A 2.0-mm field of an H&E-stained sentinel lymph node from a breast-cancer patient (whole-slide image), shown at about 2.5×.
Question: 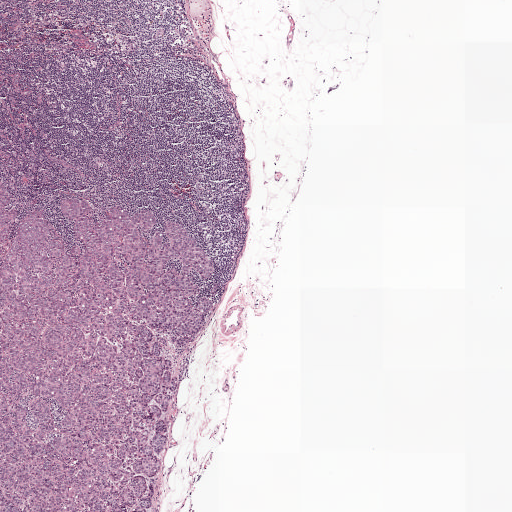
Roughly what share of this field is metastatic tumour?

Choices:
 (A) about 10% to 20%
 (B) about 50% or more
 (C) none: no tumour is outlined
 (D) about 25% to 45%
 (E) about 5% or less

Answer: (A) about 10% to 20%
About 20% of the field is tumour.
One metastatic tumour region; its boundary, reduced to 23 corners and listed clockwise: (0, 185), (19, 211), (10, 242), (41, 208), (78, 260), (86, 251), (85, 244), (59, 209), (74, 197), (95, 222), (108, 206), (146, 210), (149, 240), (177, 221), (213, 263), (187, 277), (193, 309), (213, 305), (190, 351), (163, 347), (178, 389), (146, 509), (0, 511).